Question: 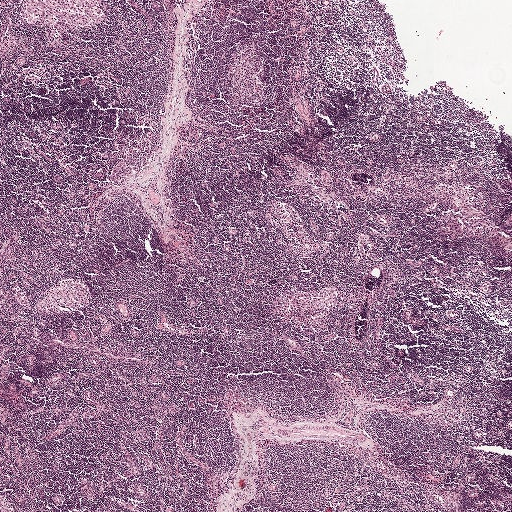
Which magnification is this H&E lymph node field most likely shown at?

Choices:
 (A) about 20×
 (B) about 2.5×
 (C) about 10×
 (D) about 5×
 (E) about 40×

Answer: (B) about 2.5×
Lymph node section stained with H&E, from a whole-slide image of a breast-cancer sentinel node. Magnification about 2.5×, about 2.0 mm across the frame.